A 1-mm field of an H&E-stained sentinel lymph node from a breast-cancer patient (whole-slide image), shown at about 5×.
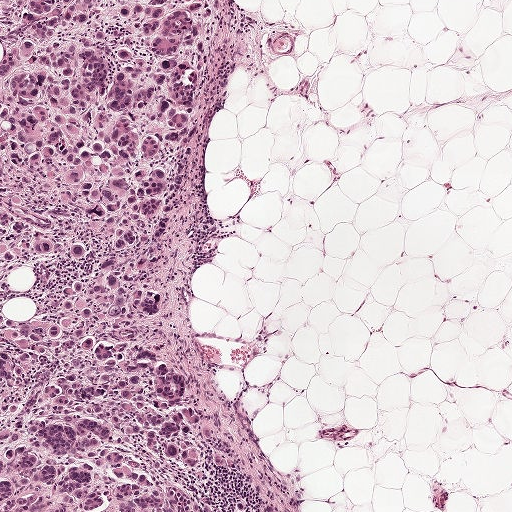
Question: Show where the tumour is in this image.
Answer: The outlined metastatic tumour's edge, as a closed clockwise path of 9 points: (0, 0), (224, 0), (198, 146), (152, 274), (165, 309), (129, 332), (186, 374), (273, 511), (0, 511).
The annotated tumour makes up about 40% of the crop.